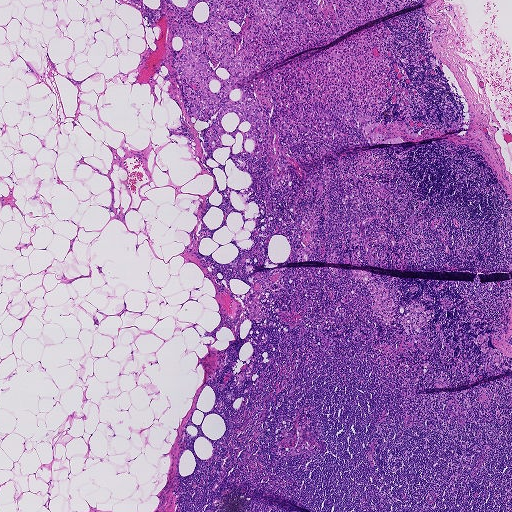
H&E-stained section of a sentinel lymph node (breast cancer), from a whole-slide image, viewed at about 2.5×: the field is about 1.9 mm across.
Metastatic tumour outline, simplified to 21 points and listed clockwise in crop pixels (x, y): (392, 0), (392, 11), (229, 85), (237, 91), (383, 22), (394, 82), (385, 109), (311, 150), (294, 127), (298, 144), (289, 147), (272, 107), (261, 157), (238, 132), (213, 150), (205, 134), (217, 110), (194, 114), (174, 65), (184, 15), (166, 2).
Tumour covers about 10% of the frame.